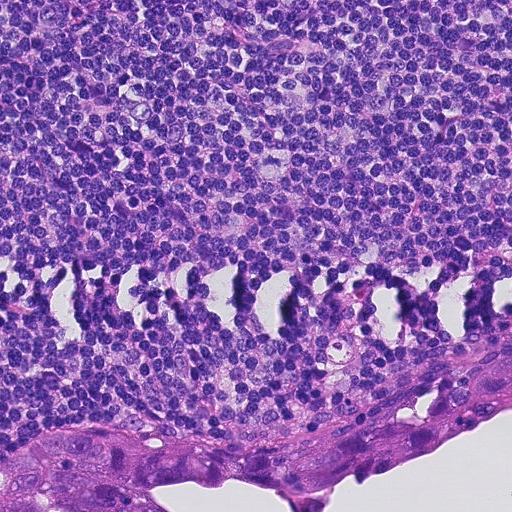
A 0.23-mm field of an H&E-stained sentinel lymph node from a breast-cancer patient (whole-slide image), shown at about 20×.
The outlined metastatic tumour's edge, as a closed clockwise path of 19 points: (511, 357), (511, 405), (444, 450), (348, 478), (321, 511), (291, 511), (268, 488), (243, 481), (218, 487), (170, 482), (148, 492), (173, 511), (0, 511), (0, 456), (68, 429), (117, 425), (163, 444), (238, 450), (336, 438).
The annotated tumour makes up about 10% of the crop.